Question: 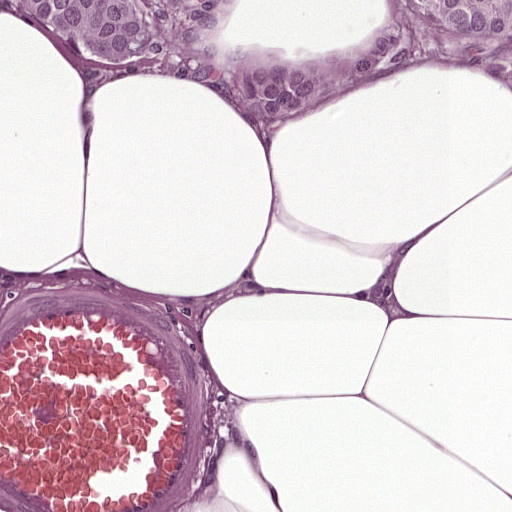
Which magnification is this H&E lymph node field most likely shown at?

Choices:
 (A) about 2.5×
 (B) about 40×
 (C) about 10×
 (D) about 5×
 (E) about 20×

Answer: (E) about 20×
H&E-stained section of a sentinel lymph node (breast cancer), from a whole-slide image, viewed at about 20×: the field is about 0.25 mm across.
Outlines of three tumour regions, largest first (closed clockwise paths, crop pixels): region 1: (14, 0), (130, 0), (136, 6), (146, 28), (129, 67), (89, 54), (49, 35), (16, 8); region 2: (262, 58), (286, 60), (300, 62), (319, 74), (319, 97), (312, 119), (290, 126), (269, 120), (249, 106), (236, 86), (240, 64); region 3: (408, 0), (511, 0), (511, 35), (497, 39), (455, 39), (418, 17).
About 5% of the image area is annotated as tumour.